Image:
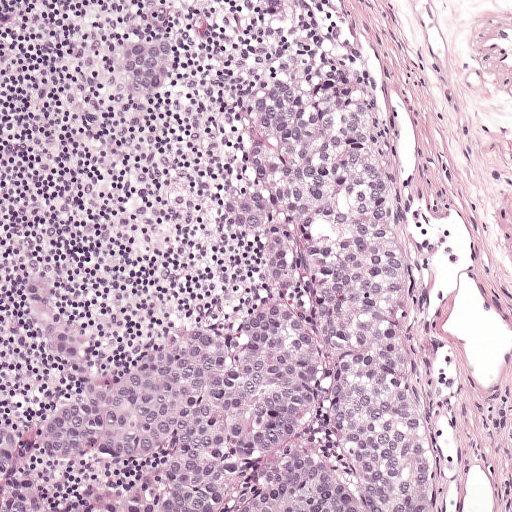
This is a crop of a whole-slide image: an H&E-stained breast-cancer sentinel lymph node section at roughly 10× magnification (the crop spans about 0.5 mm).
Question:
Trace the edge of each tumour region in this crop, as (x, y) pixel points.
Answer:
Three metastatic tumour regions, each outlined as a closed clockwise path in crop pixels (x, y), largest first: region 1: (318, 29), (362, 50), (381, 78), (420, 250), (449, 511), (0, 511), (0, 402), (42, 401), (60, 384), (9, 300), (9, 272), (24, 252), (48, 254), (78, 322), (112, 355), (227, 320), (249, 287), (249, 264), (206, 240), (200, 213), (232, 150), (217, 104), (220, 55), (243, 42); region 2: (174, 21), (190, 39), (182, 60), (163, 80), (142, 90), (116, 94), (96, 82), (100, 59), (117, 40); region 3: (253, 0), (306, 0), (290, 21), (261, 19).
About 50% of the image area is annotated as tumour.

Image:
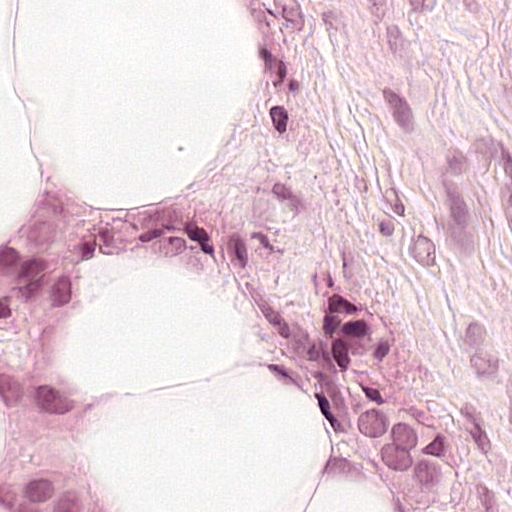
A 0.12-mm field of an H&E-stained sentinel lymph node from a breast-cancer patient (whole-slide image), shown at about 40×.
Question:
Trace the edge of each tumour region in this crop, as (x, y) pixel points.
Answer:
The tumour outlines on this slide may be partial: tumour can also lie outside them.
Boundaries of two metastatic tumour regions, simplified and listed clockwise, largest first: region 1: (63, 181), (71, 197), (97, 209), (190, 207), (225, 250), (225, 268), (206, 271), (166, 250), (125, 250), (85, 276), (71, 297), (64, 323), (69, 388), (83, 447), (113, 511), (0, 511), (2, 221), (38, 188); region 2: (306, 276), (369, 279), (389, 296), (432, 346), (474, 427), (473, 511), (386, 511), (358, 452), (343, 388), (306, 314).
The annotated tumour makes up about 20% of the crop.

Image:
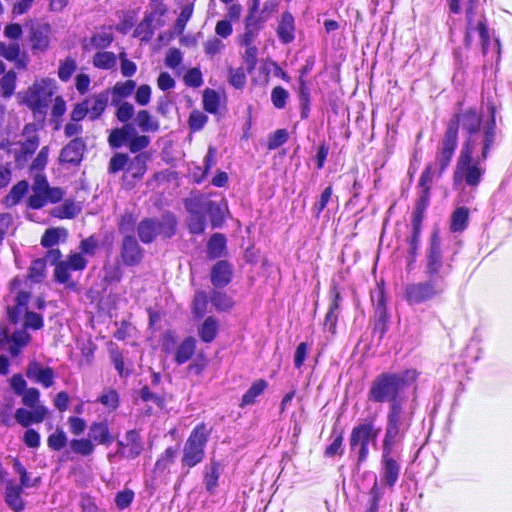
This is a crop of a whole-slide image: an H&E-stained breast-cancer sentinel lymph node section at roughly 40× magnification (the crop spans about 0.12 mm).
Question:
Trace the edge of each tumour region in this crop, as (x, y) pixel points.
Answer:
The outlined metastatic tumour's edge, as a closed clockwise path of 12 points: (197, 178), (224, 199), (240, 230), (236, 332), (219, 362), (189, 376), (156, 374), (126, 359), (98, 336), (88, 300), (113, 203), (164, 182).
About 10% of this field is tumour.

Image:
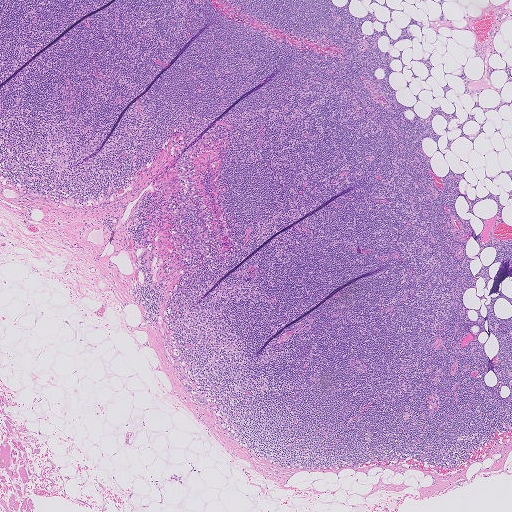
Lymph node section stained with H&E, from a whole-slide image of a breast-cancer sentinel node. Magnification about 2.5×, about 2.0 mm across the frame.
Question:
Trace the edge of each tumour region in this crop, as (x, y) pixel points.
Answer:
Metastatic tumour outline, simplified to 12 points and listed clockwise in crop pixels (x, y): (193, 393), (197, 393), (199, 394), (207, 402), (207, 403), (207, 405), (206, 406), (204, 406), (199, 403), (197, 400), (193, 396), (192, 394).
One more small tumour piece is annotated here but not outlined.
The annotated tumour makes up under 5% of the crop.